Lymph node section stained with H&E, from a whole-slide image of a breast-cancer sentinel node. Magnification about 20×, about 0.25 mm across the frame.
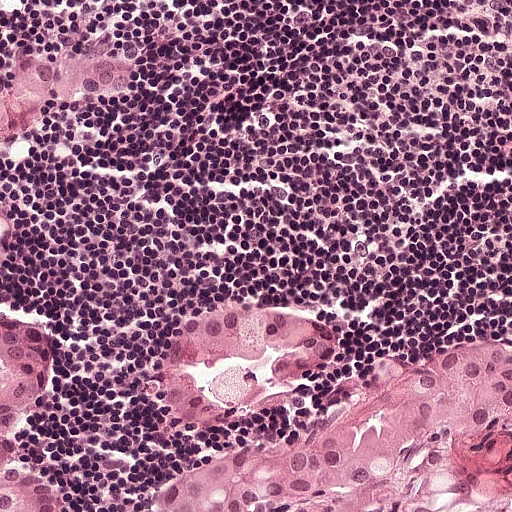
Metastatic tumour is annotated in this field.
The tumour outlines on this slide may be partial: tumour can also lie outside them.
Outlines of three tumour regions, largest first (closed clockwise paths, crop pixels): region 1: (258, 281), (316, 298), (356, 331), (368, 356), (506, 312), (511, 511), (0, 511), (0, 304), (38, 326), (54, 354), (58, 409), (36, 459), (90, 509), (223, 438), (222, 422), (168, 385), (154, 344), (164, 309), (203, 285); region 2: (0, 0), (36, 0), (21, 16), (14, 40), (130, 38), (143, 46), (147, 71), (126, 94), (0, 153); region 3: (0, 190), (17, 207), (8, 235), (3, 242), (3, 257), (0, 259).
About 35% of the image area is annotated as tumour.